Question: 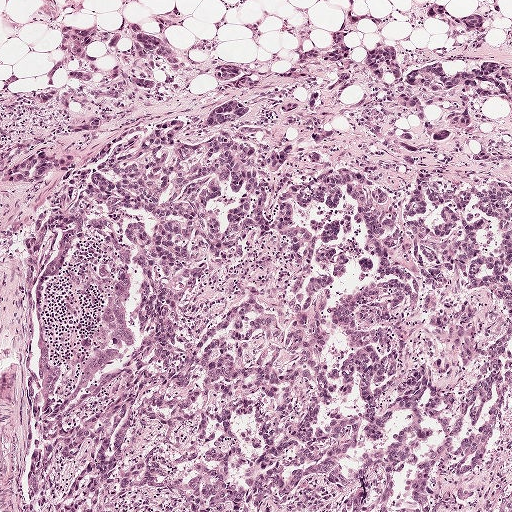
About what magnification does this crop show?

Choices:
 (A) about 20×
 (B) about 10×
 (C) about 40×
 (D) about 5×
 (E) about 2.5×

Answer: (D) about 5×
This is a crop of a whole-slide image: an H&E-stained breast-cancer sentinel lymph node section at roughly 5× magnification (the crop spans about 1 mm).